Image:
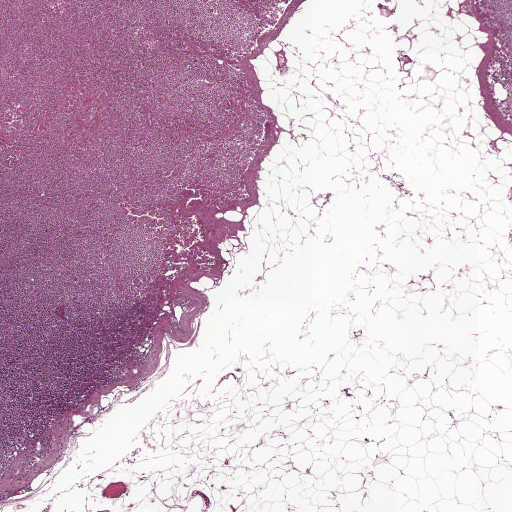
A 2.0-mm field of an H&E-stained sentinel lymph node from a breast-cancer patient (whole-slide image), shown at about 2.5×.
Question:
Where is the metastatic tumour in this field? Give each region's outline as (x, y) pixel points.
Answer:
Tumour region outline (a closed clockwise path, crop pixels): (159, 274), (166, 276), (167, 280), (166, 300), (159, 322), (155, 323), (151, 341), (148, 338), (140, 346), (140, 353), (120, 363), (105, 367), (101, 365), (89, 354), (82, 335), (104, 316), (108, 328), (116, 324), (114, 314), (134, 303), (140, 292).
Under 5% of the image area is annotated as tumour.